Question: 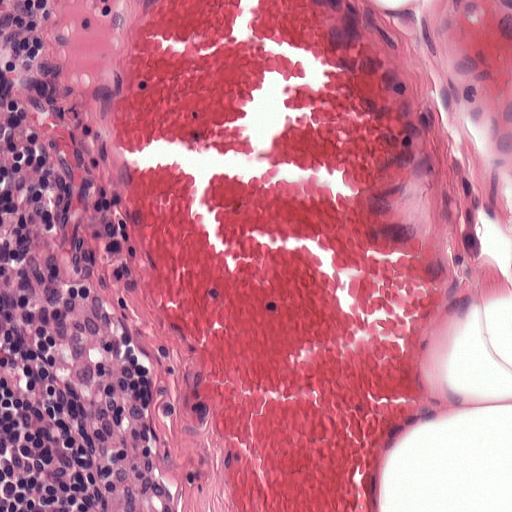
About what magnification does this crop show?

Choices:
 (A) about 20×
 (B) about 2.5×
 (C) about 10×
 (D) about 5×
 (E) about 40×

Answer: (A) about 20×
A 0.25-mm field of an H&E-stained sentinel lymph node from a breast-cancer patient (whole-slide image), shown at about 20×.